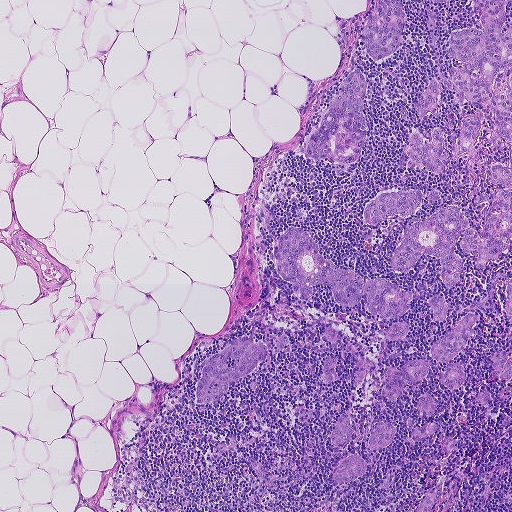
A 0.93-mm field of an H&E-stained sentinel lymph node from a breast-cancer patient (whole-slide image), shown at about 5×.
The eight largest tumour regions' boundaries, simplified and listed clockwise, largest first: region 1: (472, 0), (511, 0), (511, 5), (508, 3), (506, 8), (502, 31), (511, 28), (511, 143), (502, 137), (505, 148), (500, 150), (491, 144), (494, 120), (488, 104), (483, 101), (473, 104), (464, 95), (461, 105), (454, 87), (443, 87), (441, 82), (437, 112), (428, 112), (426, 120), (417, 115), (419, 98), (431, 79), (450, 79), (448, 68), (462, 67), (461, 61), (447, 52), (450, 35), (459, 29), (482, 29), (480, 12), (474, 12); region 2: (511, 146), (511, 247), (501, 252), (500, 258), (489, 260), (488, 266), (477, 268), (460, 246), (461, 232), (454, 254), (458, 258), (467, 258), (465, 273), (449, 287), (442, 280), (441, 264), (432, 257), (421, 256), (407, 273), (392, 268), (389, 263), (400, 243), (404, 227), (445, 207), (457, 205), (472, 229), (483, 228), (484, 223), (474, 209), (475, 198), (503, 187), (492, 184), (487, 168), (496, 163), (509, 166); region 3: (291, 226), (305, 231), (319, 253), (340, 269), (356, 273), (363, 281), (384, 278), (412, 293), (408, 303), (412, 305), (405, 313), (385, 318), (370, 312), (364, 295), (353, 306), (342, 305), (331, 287), (322, 283), (311, 286), (309, 296), (295, 292), (273, 263), (279, 237); region 4: (357, 67), (366, 86), (363, 108), (367, 122), (360, 152), (342, 174), (334, 174), (331, 167), (336, 162), (305, 158), (302, 151), (305, 143), (340, 90), (346, 76); region 5: (240, 337), (246, 337), (266, 345), (267, 356), (251, 372), (230, 386), (224, 394), (223, 399), (219, 402), (196, 403), (196, 387), (201, 377), (204, 361), (223, 350), (230, 341); region 6: (374, 0), (398, 0), (404, 17), (403, 29), (396, 50), (392, 54), (376, 60), (371, 59), (368, 54), (363, 44), (361, 32); region 7: (435, 127), (440, 128), (447, 155), (446, 172), (442, 175), (426, 171), (410, 169), (405, 159), (404, 165), (399, 167), (409, 130), (414, 129), (430, 142), (432, 131); region 8: (414, 188), (421, 190), (423, 198), (417, 211), (404, 218), (389, 217), (378, 226), (371, 226), (365, 221), (363, 213), (364, 206), (383, 192).
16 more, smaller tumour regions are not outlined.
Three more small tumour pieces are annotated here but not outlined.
About 15% of this field is tumour.